H&E-stained section of a sentinel lymph node (breast cancer), from a whole-slide image, viewed at about 5×: the field is about 1 mm across.
Image:
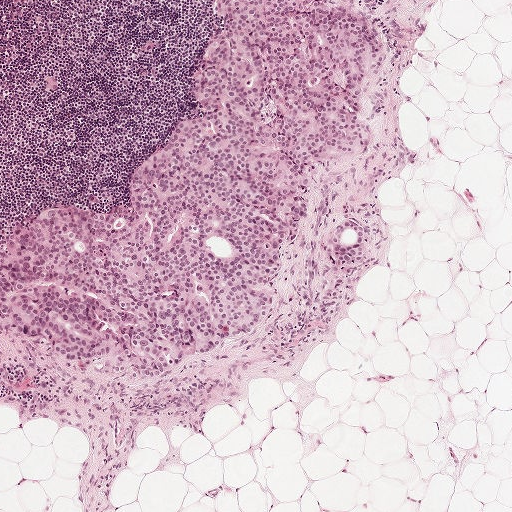
Question:
Is any metastatic breast cancer visible in this crop?
Answer:
Yes.
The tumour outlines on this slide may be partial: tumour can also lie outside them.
Boundaries of two metastatic tumour regions, simplified and listed clockwise, largest first: region 1: (215, 0), (353, 0), (390, 50), (367, 110), (374, 144), (322, 164), (311, 216), (282, 244), (273, 315), (157, 384), (0, 331), (2, 246), (42, 211), (128, 208), (133, 165), (164, 146), (193, 102); region 2: (354, 218), (366, 226), (370, 233), (366, 256), (360, 268), (354, 274), (340, 277), (335, 268), (326, 259), (329, 238), (341, 220).
About 30% of the image area is annotated as tumour.